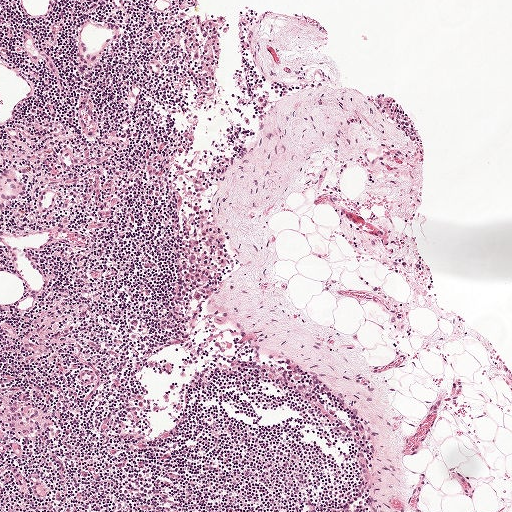
H&E-stained section of a sentinel lymph node (breast cancer), from a whole-slide image, viewed at about 5×: the field is about 1 mm across.